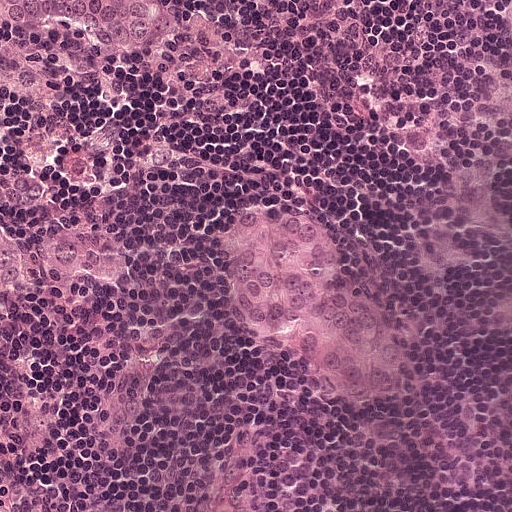
Lymph node section stained with H&E, from a whole-slide image of a breast-cancer sentinel node. Magnification about 20×, about 0.25 mm across the frame.
Outlines of four tumour regions, largest first (closed clockwise paths, crop pixels): region 1: (276, 208), (313, 234), (332, 258), (328, 287), (362, 298), (405, 336), (412, 394), (380, 411), (365, 408), (288, 356), (240, 333), (228, 316), (218, 274), (222, 223), (234, 212); region 2: (0, 0), (148, 2), (155, 26), (140, 39), (43, 93), (17, 98), (1, 94); region 3: (0, 225), (17, 244), (25, 274), (23, 286), (0, 298); region 4: (499, 0), (511, 0), (511, 33), (505, 33), (498, 32), (496, 21), (496, 10), (497, 4), (498, 4).
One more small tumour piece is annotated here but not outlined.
The annotated tumour makes up about 15% of the crop.